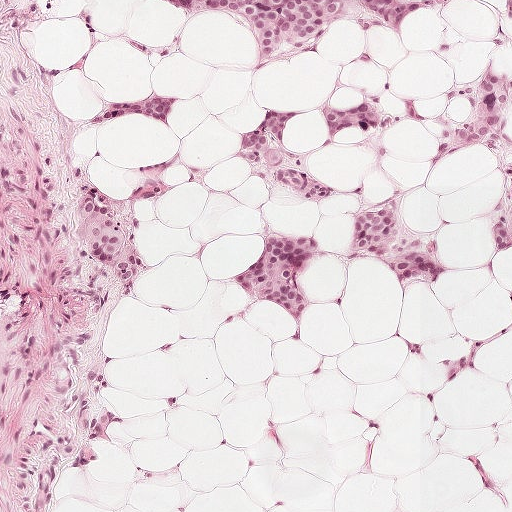
This is a crop of a whole-slide image: an H&E-stained breast-cancer sentinel lymph node section at roughly 10× magnification (the crop spans about 0.5 mm).
Question: Trace the edge of each tumour region in this crop, as (x, y) pixel points.
Answer: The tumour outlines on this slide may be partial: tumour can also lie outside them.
Boundaries of eight metastatic tumour regions, simplified and listed clockwise, largest first: region 1: (416, 0), (422, 4), (422, 8), (410, 27), (400, 33), (386, 30), (363, 34), (347, 14), (341, 14), (328, 21), (306, 46), (259, 70), (262, 28), (226, 10), (193, 14), (154, 1); region 2: (266, 234), (303, 237), (316, 242), (316, 249), (302, 283), (304, 303), (297, 327), (290, 315), (269, 303), (256, 301), (232, 277), (258, 262), (265, 246); region 3: (266, 111), (294, 114), (279, 131), (281, 149), (290, 158), (302, 163), (310, 176), (328, 185), (338, 194), (337, 207), (321, 208), (296, 201), (256, 174), (237, 158), (238, 143), (257, 134), (265, 123); region 4: (89, 197), (115, 212), (126, 231), (142, 248), (136, 277), (127, 290), (104, 274), (76, 238), (75, 228), (82, 204); region 5: (382, 206), (393, 208), (398, 215), (392, 242), (393, 254), (396, 258), (430, 258), (438, 263), (442, 275), (436, 279), (419, 276), (398, 279), (394, 272), (378, 262), (346, 250), (350, 223), (356, 216); region 6: (488, 70), (508, 82), (511, 88), (511, 112), (497, 130), (476, 144), (456, 144), (451, 140), (450, 128), (473, 118), (478, 84); region 7: (154, 92), (157, 96), (170, 96), (179, 100), (172, 112), (167, 127), (141, 115), (124, 116), (107, 122), (96, 127), (91, 126), (94, 111), (105, 101), (112, 104), (128, 103), (140, 101), (152, 96); region 8: (362, 102), (380, 110), (382, 115), (382, 132), (374, 136), (368, 134), (361, 128), (350, 131), (336, 131), (330, 138), (327, 125), (322, 117), (324, 107), (338, 110), (360, 107).
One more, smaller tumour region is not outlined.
The annotated tumour makes up about 10% of the crop.

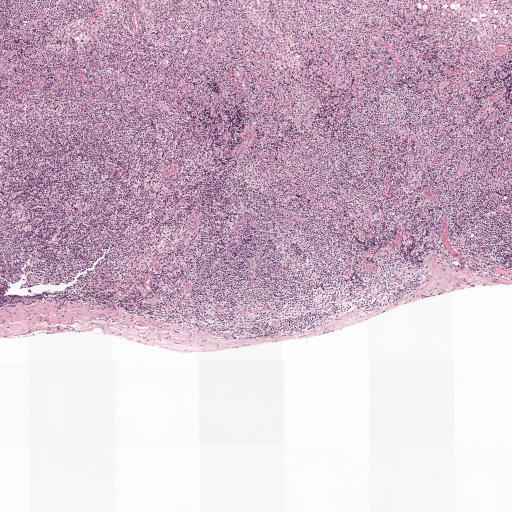
H&E-stained section of a sentinel lymph node (breast cancer), from a whole-slide image, viewed at about 2.5×: the field is about 2.0 mm across.
Question: Trace the edge of each tumour region in this crop, as (x, y) pixel points.
Answer: Tumour region outline (a closed clockwise path, crop pixels): (221, 332), (223, 332), (224, 334), (226, 333), (229, 332), (232, 333), (235, 335), (237, 337), (237, 339), (233, 339), (221, 334).
Under 5% of the image area is annotated as tumour.

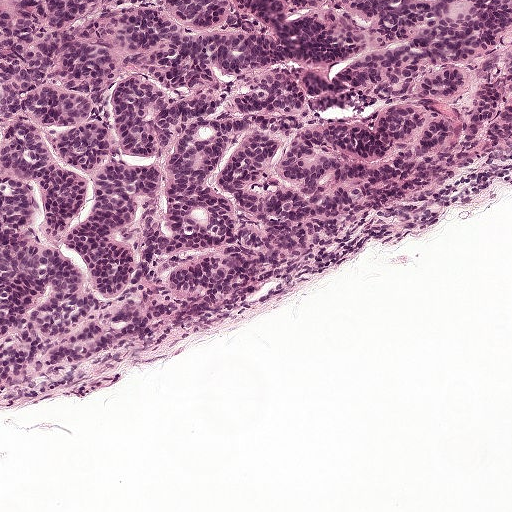
This is a crop of a whole-slide image: an H&E-stained breast-cancer sentinel lymph node section at roughly 10× magnification (the crop spans about 0.5 mm).
Question: Trace the edge of each tumour region in this crop, as (x, y) pixel points.
Answer: Metastatic tumour outline, simplified to 9 points and listed clockwise in crop pixels (x, y): (0, 0), (511, 0), (511, 126), (464, 179), (368, 232), (275, 302), (152, 329), (35, 403), (2, 410).
About 55% of the image area is annotated as tumour.

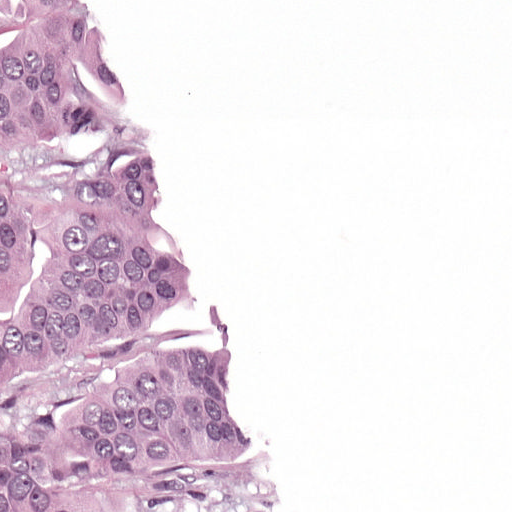
H&E-stained section of a sentinel lymph node (breast cancer), from a whole-slide image, viewed at about 20×: the field is about 0.25 mm across.
Question: Trace the edge of each tumour region in this crop, as (x, y) pixel points.
Answer: Tumour region outline (a closed clockwise path, crop pixels): (0, 0), (124, 0), (207, 214), (259, 410), (299, 508), (0, 511).
The annotated tumour makes up about 40% of the crop.